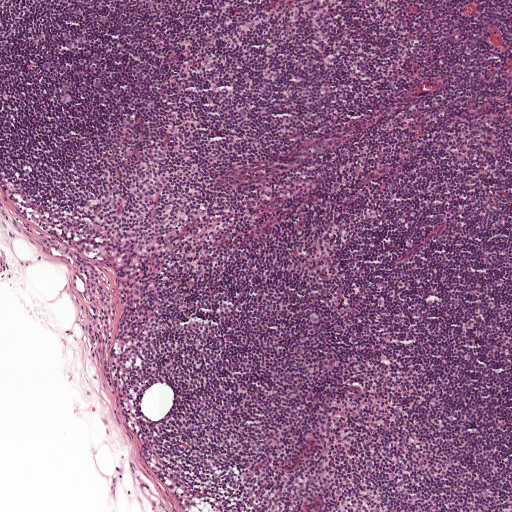
H&E-stained section of a sentinel lymph node (breast cancer), from a whole-slide image, viewed at about 5×: the field is about 1 mm across.